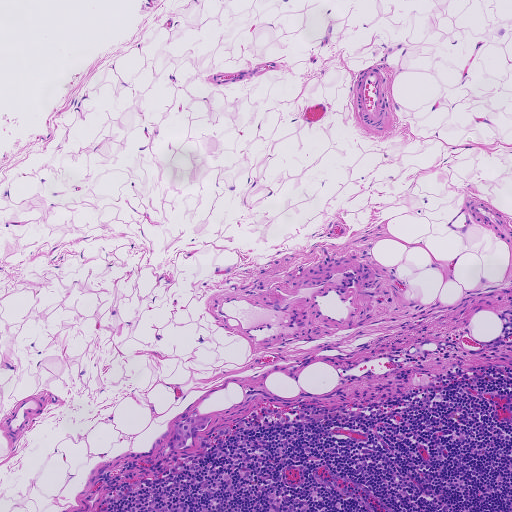
A 0.93-mm field of an H&E-stained sentinel lymph node from a breast-cancer patient (whole-slide image), shown at about 5×.
Metastatic tumour outline, simplified to 10 points and listed clockwise in crop pixels (x, y): (200, 415), (213, 417), (206, 428), (194, 434), (185, 446), (173, 450), (168, 450), (166, 442), (172, 429), (173, 423).
The annotated tumour makes up under 5% of the crop.